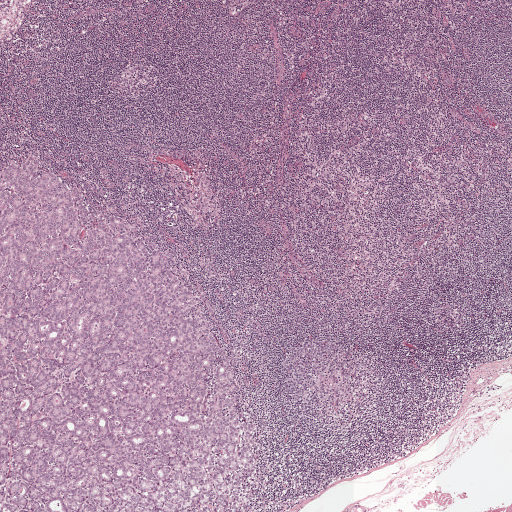
This is a crop of a whole-slide image: an H&E-stained breast-cancer sentinel lymph node section at roughly 2.5× magnification (the crop spans about 2.0 mm).
One metastatic tumour region; its boundary, reduced to 9 corners and listed clockwise: (34, 156), (90, 205), (153, 234), (184, 269), (256, 427), (260, 468), (249, 509), (0, 511), (0, 159).
The annotated tumour makes up about 25% of the crop.